Lymph node section stained with H&E, from a whole-slide image of a breast-cancer sentinel node. Magnification about 10×, about 0.5 mm across the frame.
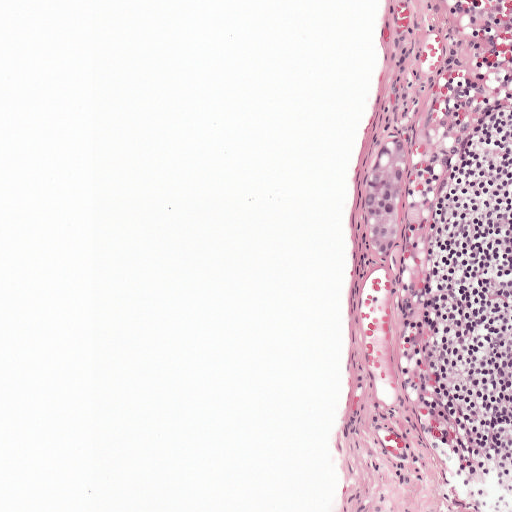
Tumour region outline (a closed clockwise path, crop pixels): (396, 134), (404, 146), (409, 171), (409, 196), (398, 245), (382, 261), (369, 250), (364, 226), (367, 175), (377, 151).
The annotated tumour makes up under 5% of the crop.